Image:
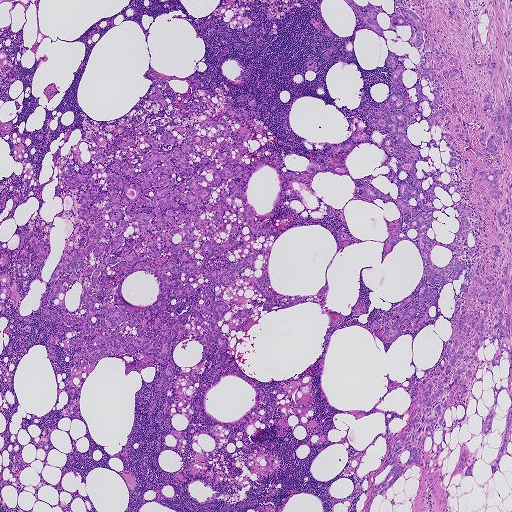
Lymph node section stained with H&E, from a whole-slide image of a breast-cancer sentinel node. Magnification about 2.5×, about 1.9 mm across the frame.
Question:
Where is the metastatic tumour in this field?
Answer:
Boundaries of two metastatic tumour regions, simplified and listed clockwise, largest first: region 1: (343, 0), (511, 0), (511, 422), (500, 472), (489, 463), (505, 390), (451, 475), (504, 359), (371, 496), (464, 272), (384, 341), (423, 274), (392, 201), (326, 271), (364, 312), (328, 327), (306, 301), (231, 332), (270, 417), (208, 387), (211, 315), (171, 344), (176, 382), (158, 423), (171, 356), (71, 368), (41, 319), (93, 221), (62, 173), (107, 191), (138, 125), (226, 120), (256, 226), (326, 215), (272, 208), (283, 173), (366, 133), (311, 185), (397, 197); region 2: (156, 86), (159, 89), (161, 95), (168, 102), (168, 106), (163, 108), (160, 107), (158, 100), (152, 102), (148, 99), (149, 96), (151, 94), (155, 94), (152, 90), (153, 87).
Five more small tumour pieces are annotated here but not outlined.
About 40% of this field is tumour.

Image:
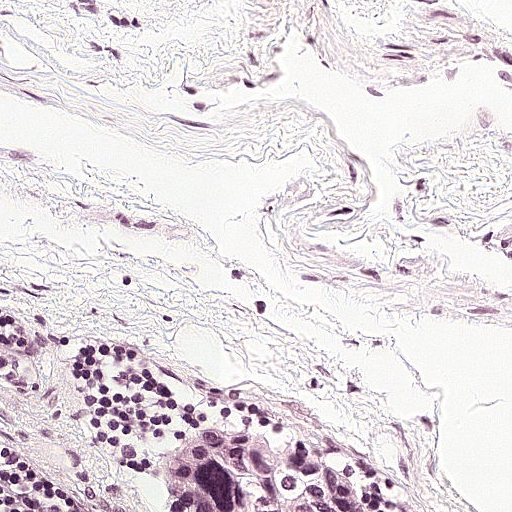
Lymph node section stained with H&E, from a whole-slide image of a breast-cancer sentinel node. Magnification about 20×, about 0.25 mm across the frame.
Question:
Where is the metastatic tumour in this field?
Answer:
Metastatic tumour outline, simplified to 11 points and listed clockwise in crop pixels (x, y): (198, 425), (230, 426), (354, 474), (363, 490), (388, 511), (183, 511), (175, 497), (164, 494), (162, 483), (162, 462), (180, 438).
The annotated tumour makes up about 5% of the crop.

Image:
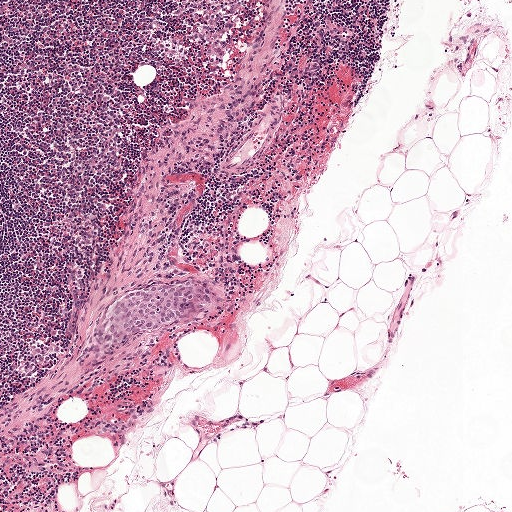
H&E-stained section of a sentinel lymph node (breast cancer), from a whole-slide image, viewed at about 5×: the field is about 1 mm across.
Question:
Where is the metastatic tumour in this field?
Answer:
The outlined metastatic tumour's edge, as a closed clockwise path of 14 points: (203, 278), (211, 281), (214, 290), (202, 311), (170, 326), (144, 332), (122, 342), (114, 350), (98, 350), (99, 331), (124, 296), (144, 291), (161, 282), (183, 283).
Under 5% of the image area is annotated as tumour.

Image:
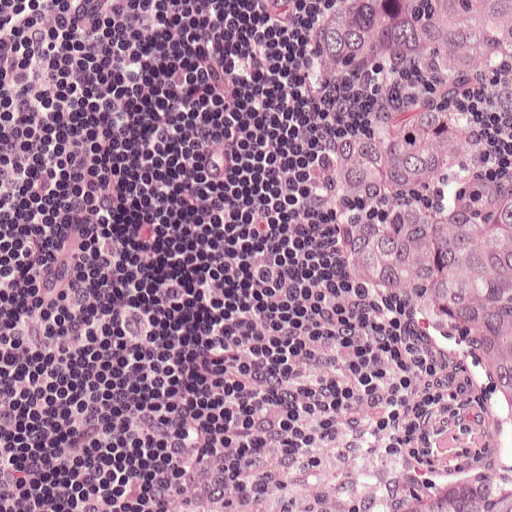
H&E-stained section of a sentinel lymph node (breast cancer), from a whole-slide image, viewed at about 20×: the field is about 0.25 mm across.
Question:
Where is the metastatic tumour in this field?
Answer:
Metastatic tumour outline, simplified to 10 points and listed clockwise in crop pixels (x, y): (322, 0), (511, 0), (511, 511), (312, 511), (454, 479), (472, 408), (430, 347), (326, 243), (297, 175), (292, 40).
Tumour covers about 30% of the frame.